H&E-stained section of a sentinel lymph node (breast cancer), from a whole-slide image, viewed at about 2.5×: the field is about 2.0 mm across.
Image:
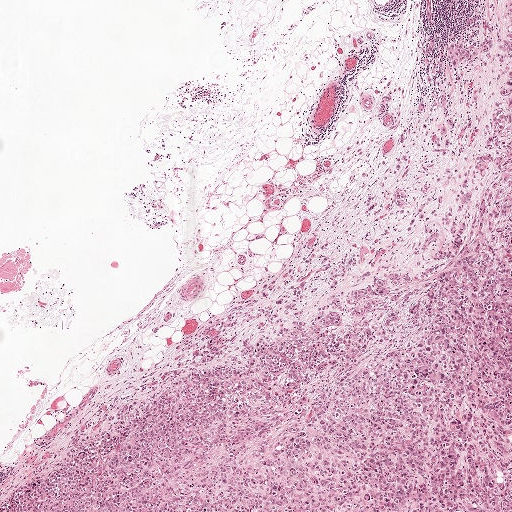
Question:
Trace the edge of each tumour region in this crop, as (x, y) pixel points.
Answer:
One metastatic tumour region; its boundary, reduced to 14 corners and listed clockwise: (416, 0), (511, 0), (511, 511), (0, 511), (0, 496), (59, 458), (100, 402), (163, 363), (178, 332), (244, 301), (284, 266), (337, 196), (341, 151), (400, 88).
About 50% of the image area is annotated as tumour.